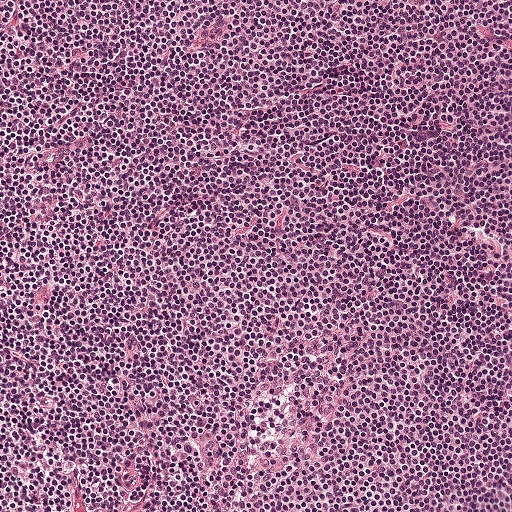
A 0.5-mm field of an H&E-stained sentinel lymph node from a breast-cancer patient (whole-slide image), shown at about 10×.
Question: Does this lymph node field contain metastatic tumour?
Answer: No: no metastatic tumour is outlined anywhere in this field.